Question: 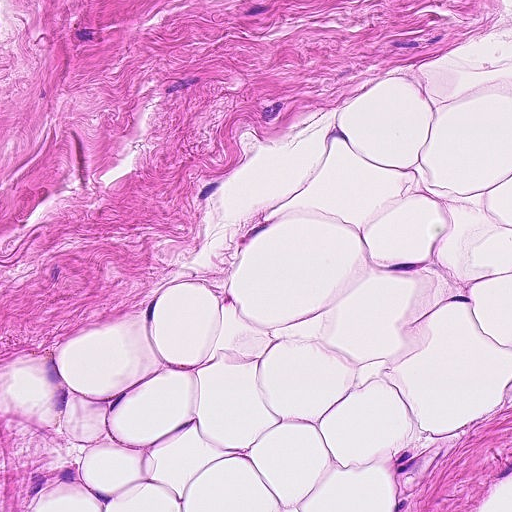
At roughly what magnification is this field shown?

Choices:
 (A) about 20×
 (B) about 5×
 (C) about 10×
 (D) about 2.5×
 (E) about 40×

Answer: (A) about 20×
H&E-stained section of a sentinel lymph node (breast cancer), from a whole-slide image, viewed at about 20×: the field is about 0.23 mm across.